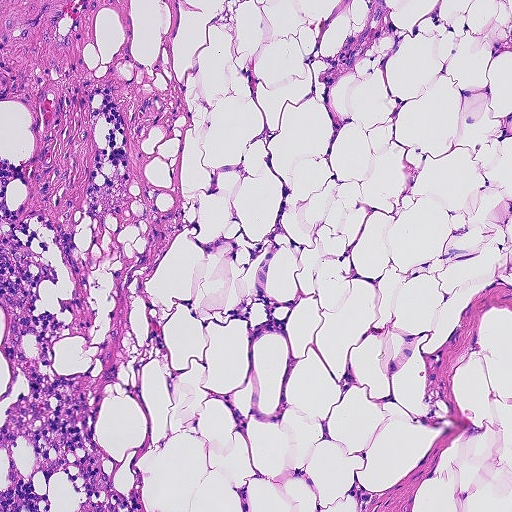
This is a crop of a whole-slide image: an H&E-stained breast-cancer sentinel lymph node section at roughly 10× magnification (the crop spans about 0.46 mm).
Question: Is any metastatic breast cancer visible in this crop?
Answer: No. No metastatic tumour is outlined in this field.